Question: 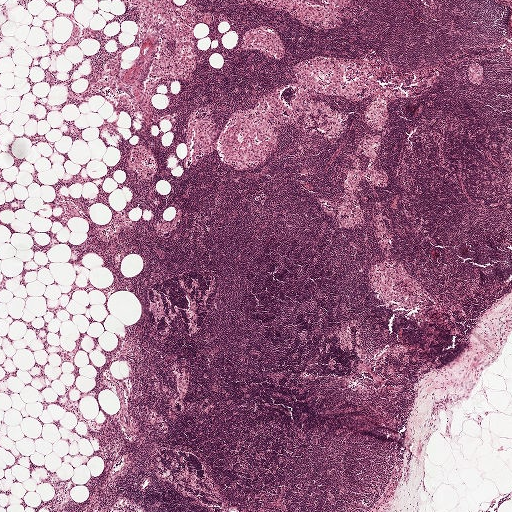
H&E-stained section of a sentinel lymph node (breast cancer), from a whole-slide image, viewed at about 2.5×: the field is about 2.0 mm across.
About how much of this crop is taken up by metastatic carcinoma?

Choices:
 (A) about 25% to 45%
 (B) about 50% or more
 (C) about 10% to 20%
 (D) about 5% or less
 (E) none: no tumour is outlined

Answer: (D) about 5% or less
Under 5% of the field is tumour.
The outlined metastatic tumour's edge, as a closed clockwise path of 8 points: (477, 62), (483, 67), (483, 77), (482, 86), (475, 85), (469, 79), (467, 71), (470, 64).